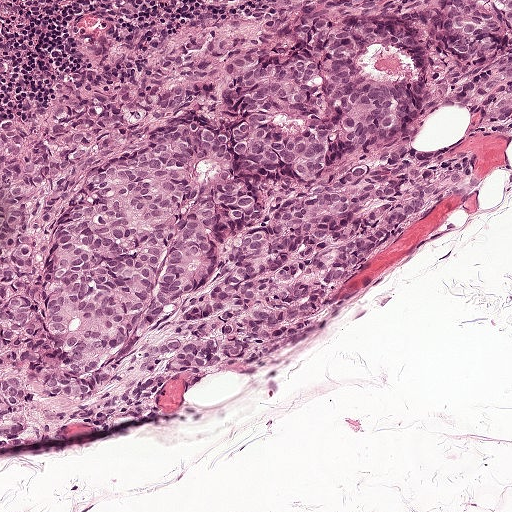
This is a crop of a whole-slide image: an H&E-stained breast-cancer sentinel lymph node section at roughly 10× magnification (the crop spans about 0.5 mm).
One metastatic tumour region; its boundary, reduced to 21 corners and listed clockwise: (443, 0), (511, 0), (500, 134), (464, 130), (458, 108), (409, 132), (468, 162), (472, 189), (224, 378), (123, 418), (42, 403), (1, 421), (0, 129), (96, 96), (218, 96), (298, 23), (352, 14), (409, 24), (430, 104), (476, 68), (448, 47).
The annotated tumour makes up about 50% of the crop.